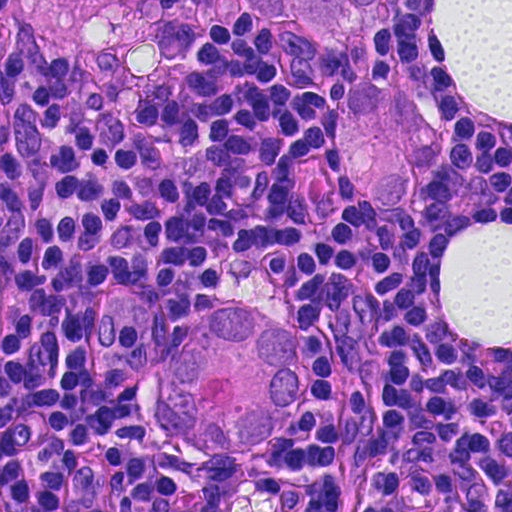
This is a crop of a whole-slide image: an H&E-stained breast-cancer sentinel lymph node section at roughly 40× magnification (the crop spans about 0.12 mm).
Outlines of three tumour regions, largest first (closed clockwise paths, crop pixels): region 1: (240, 303), (278, 317), (296, 354), (296, 394), (276, 432), (242, 457), (200, 453), (163, 429), (150, 390), (158, 348), (183, 314), (201, 304); region 2: (236, 0), (389, 0), (367, 78), (402, 100), (430, 128), (437, 171), (411, 201), (367, 204), (336, 178), (331, 95), (317, 57), (286, 31), (248, 17); region 3: (511, 495), (511, 511), (397, 511), (414, 508), (454, 506), (495, 506).
The annotated tumour makes up about 15% of the crop.